A 2.0-mm field of an H&E-stained sentinel lymph node from a breast-cancer patient (whole-slide image), shown at about 2.5×.
Image:
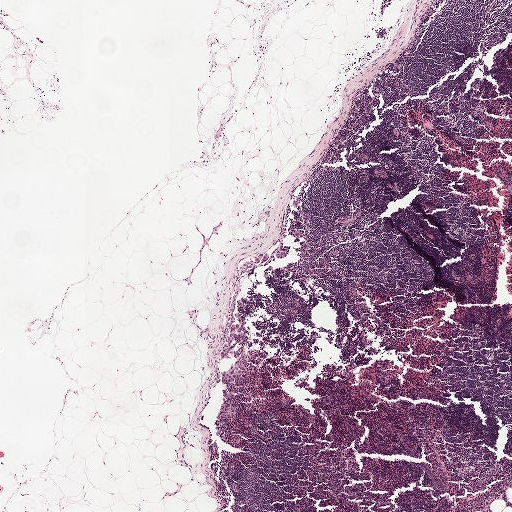
Question:
Where is the metastatic tumour in this field?
Answer:
Boundaries of four metastatic tumour regions, simplified and listed clockwise, largest first: region 1: (231, 312), (235, 318), (235, 322), (240, 327), (240, 331), (239, 332), (240, 336), (237, 339), (232, 340), (228, 352), (230, 356), (229, 358), (222, 359), (219, 357), (218, 353), (224, 338), (228, 332), (228, 326); region 2: (223, 389), (232, 391), (234, 396), (232, 403), (235, 407), (235, 414), (234, 417), (229, 419), (218, 419), (215, 416), (216, 412), (223, 403), (221, 396); region 3: (235, 361), (241, 362), (241, 382), (236, 385), (233, 382), (227, 385), (220, 383), (222, 372); region 4: (263, 253), (263, 255), (264, 253), (267, 253), (268, 255), (268, 259), (264, 262), (261, 263), (260, 263), (259, 261), (262, 257), (257, 262), (256, 262), (254, 261), (253, 260), (255, 257).
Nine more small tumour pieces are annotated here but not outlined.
Under 5% of the image area is annotated as tumour.